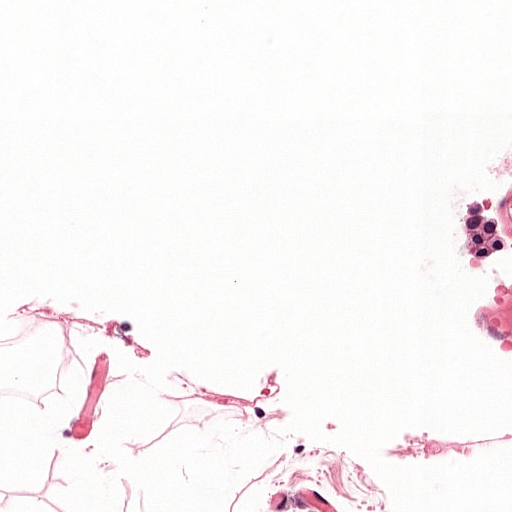
Lymph node section stained with H&E, from a whole-slide image of a breast-cancer sentinel node. Magnification about 20×, about 0.25 mm across the frame.
The outlined metastatic tumour's edge, as a closed clockwise path of 11 points: (475, 199), (494, 210), (508, 236), (511, 250), (504, 262), (494, 272), (478, 273), (466, 264), (458, 253), (458, 238), (464, 210).
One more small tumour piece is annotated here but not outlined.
Under 5% of the image area is annotated as tumour.